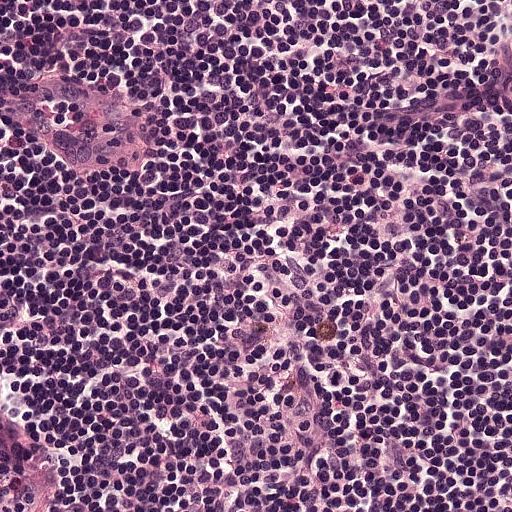
A 0.25-mm field of an H&E-stained sentinel lymph node from a breast-cancer patient (whole-slide image), shown at about 20×.